Question: 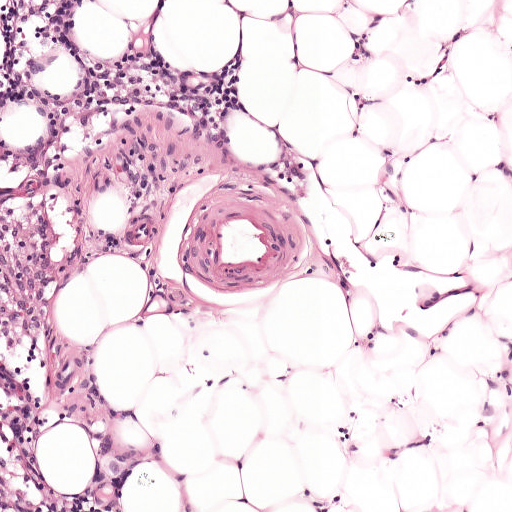
About what magnification does this crop show?

Choices:
 (A) about 2.5×
 (B) about 40×
 (C) about 10×
 (D) about 20×
 (E) about 5×

Answer: (C) about 10×
Lymph node section stained with H&E, from a whole-slide image of a breast-cancer sentinel node. Magnification about 10×, about 0.5 mm across the frame.